Question: 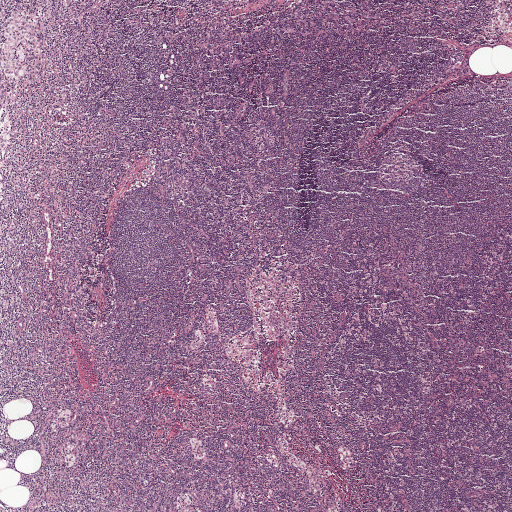
At roughly what magnification is this field shown?

Choices:
 (A) about 40×
 (B) about 2.5×
 (C) about 10×
 (D) about 5×
 (E) about 20×

Answer: (B) about 2.5×
This is a crop of a whole-slide image: an H&E-stained breast-cancer sentinel lymph node section at roughly 2.5× magnification (the crop spans about 2.0 mm).